Question: 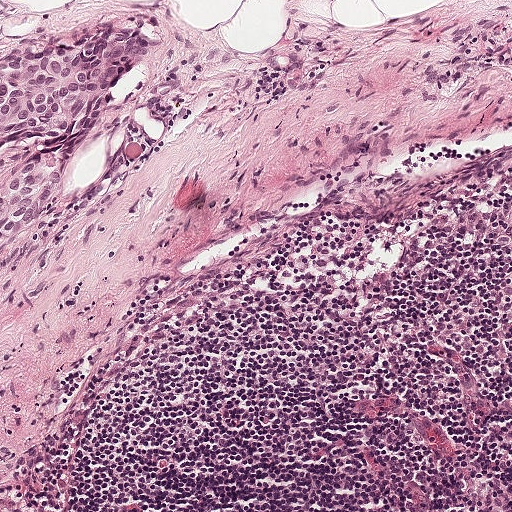
H&E-stained section of a sentinel lymph node (breast cancer), from a whole-slide image, viewed at about 10×: the field is about 0.5 mm across.
Roughly what share of this field is metastatic tumour?

Choices:
 (A) about 5% or less
 (B) about 50% or more
 (C) about 25% to 45%
 (D) none: no tumour is outlined
 (E) about 10% to 20%

Answer: (A) about 5% or less
About 5% of the field is tumour.
Metastatic tumour outline, simplified to 15 points and listed clockwise in crop pixels (x, y): (126, 26), (156, 31), (161, 44), (153, 60), (131, 68), (106, 90), (62, 193), (0, 251), (0, 185), (39, 158), (44, 144), (21, 134), (0, 144), (0, 63), (56, 40).